Question: 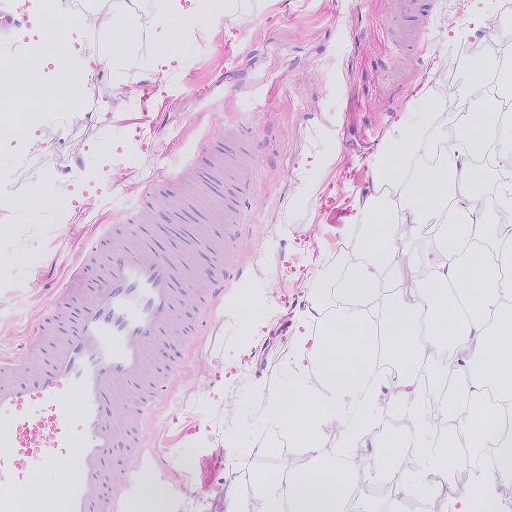
About what magnification does this crop show?

Choices:
 (A) about 20×
 (B) about 5×
 (C) about 40×
 (D) about 2.5×
 (E) about 10×

Answer: (E) about 10×
This is a crop of a whole-slide image: an H&E-stained breast-cancer sentinel lymph node section at roughly 10× magnification (the crop spans about 0.51 mm).